H&E-stained section of a sentinel lymph node (breast cancer), from a whole-slide image, viewed at about 20×: the field is about 0.23 mm across.
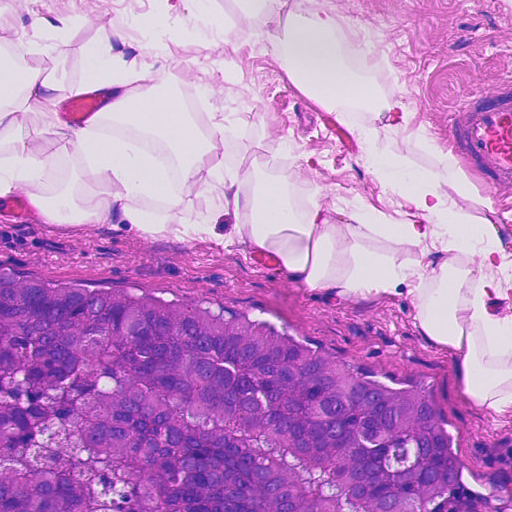
Question: Show where the tumour is in this image.
Answer: Metastatic tumour outline, simplified to 9 points and listed clockwise in crop pixels (x, y): (0, 271), (207, 306), (280, 329), (378, 384), (426, 384), (463, 461), (452, 496), (432, 511), (0, 511).
About 35% of the image area is annotated as tumour.